Question: 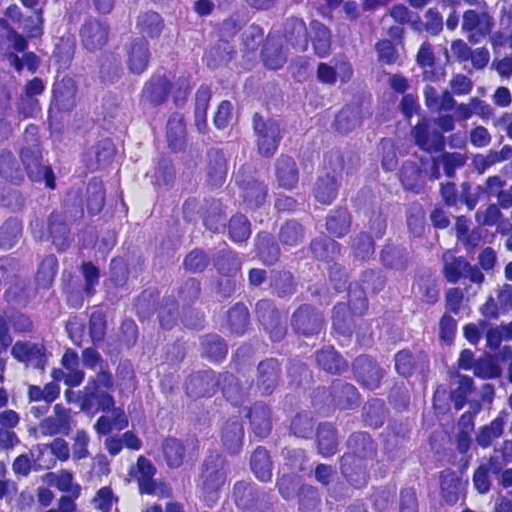
Which magnification is this H&E lymph node field most likely shown at?

Choices:
 (A) about 10×
 (B) about 40×
 (C) about 5×
 (D) about 20×
 (E) about 2.5×

Answer: (B) about 40×
This is a crop of a whole-slide image: an H&E-stained breast-cancer sentinel lymph node section at roughly 40× magnification (the crop spans about 0.12 mm).
Metastatic tumour outline, simplified to 8 points and listed clockwise in crop pixels (x, y): (0, 0), (348, 0), (414, 130), (470, 511), (185, 511), (99, 360), (31, 346), (0, 322).
The annotated tumour makes up about 75% of the crop.